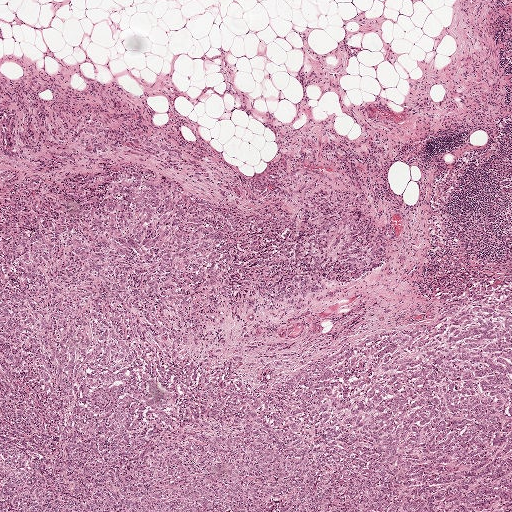
H&E-stained section of a sentinel lymph node (breast cancer), from a whole-slide image, viewed at about 2.5×: the field is about 2.0 mm across.
One metastatic tumour region; its boundary, reduced to 13 corners and listed clockwise: (188, 157), (276, 197), (356, 213), (386, 246), (379, 270), (186, 335), (196, 368), (252, 393), (510, 280), (511, 511), (0, 511), (1, 200), (122, 160).
About 55% of this field is tumour.